Question: 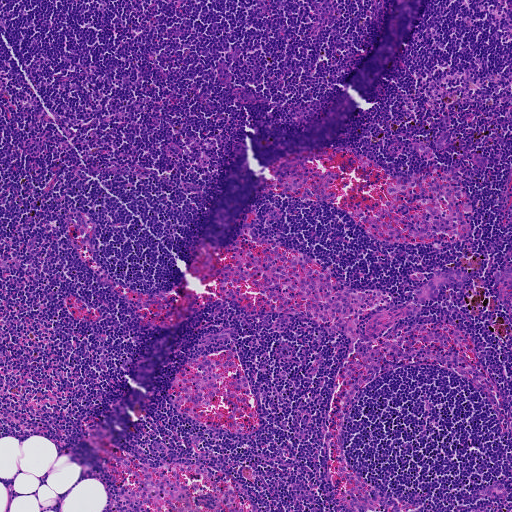
About what magnification does this crop show?

Choices:
 (A) about 2.5×
 (B) about 5×
 (C) about 20×
 (D) about 40×
 (E) about 10×

Answer: (B) about 5×
This is a crop of a whole-slide image: an H&E-stained breast-cancer sentinel lymph node section at roughly 5× magnification (the crop spans about 0.93 mm).
Four metastatic tumour regions, each outlined as a closed clockwise path in crop pixels (x, y), largest first: region 1: (451, 269), (466, 272), (468, 276), (468, 281), (460, 288), (451, 284), (433, 299), (424, 302), (419, 302), (413, 294), (414, 289), (431, 278), (436, 270), (446, 271); region 2: (496, 482), (504, 485), (506, 490), (507, 494), (505, 498), (500, 498), (496, 495), (478, 494), (479, 491), (483, 488); region 3: (511, 265), (511, 287), (507, 285), (502, 285), (498, 288), (496, 284), (495, 279), (495, 274), (498, 270), (504, 270), (507, 267); region 4: (448, 131), (448, 136), (447, 141), (443, 143), (444, 148), (442, 148), (437, 148), (435, 143), (437, 138), (440, 134), (444, 132).
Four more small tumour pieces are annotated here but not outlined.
Under 5% of this field is tumour.